Question: 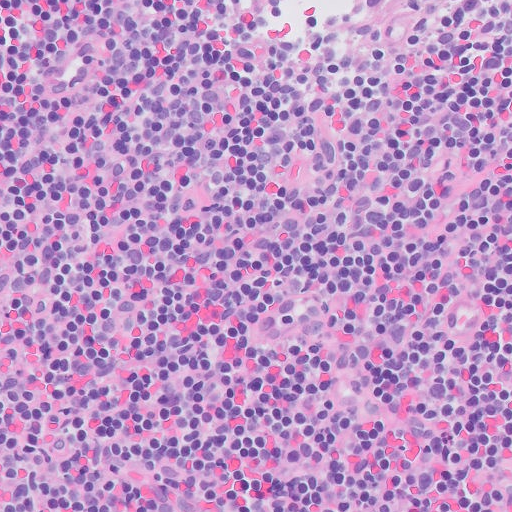
About what magnification does this crop show?

Choices:
 (A) about 20×
 (B) about 40×
 (C) about 5×
 (D) about 2.5×
 (E) about 10×

Answer: (A) about 20×
A 0.26-mm field of an H&E-stained sentinel lymph node from a breast-cancer patient (whole-slide image), shown at about 20×.